This is a crop of a whole-slide image: an H&E-stained breast-cancer sentinel lymph node section at roughly 10× magnification (the crop spans about 0.51 mm).
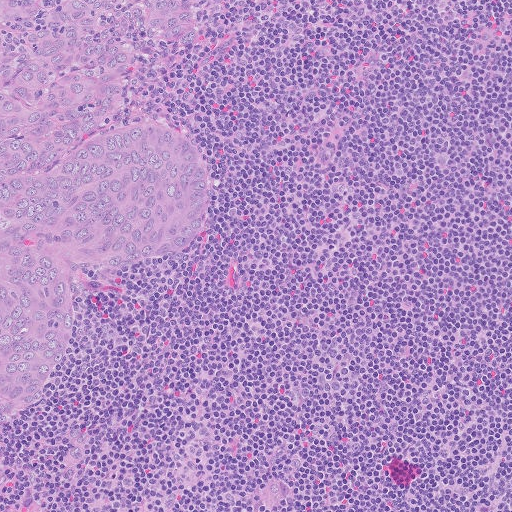
One metastatic tumour region; its boundary, reduced to 13 corners and listed clockwise: (0, 0), (205, 0), (198, 38), (180, 50), (158, 44), (131, 103), (206, 151), (220, 214), (192, 246), (90, 286), (62, 366), (10, 438), (6, 494).
About 25% of this field is tumour.